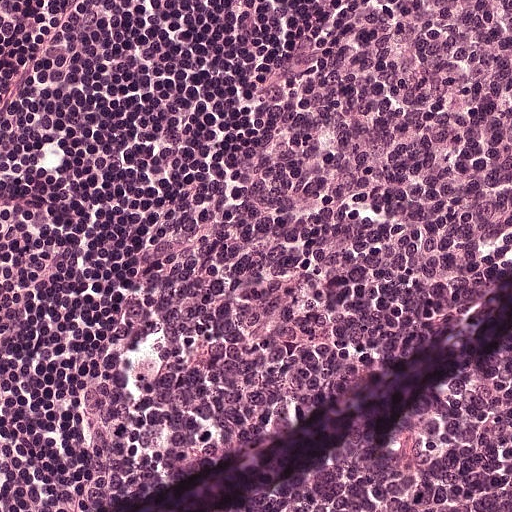
Lymph node section stained with H&E, from a whole-slide image of a breast-cancer sentinel node. Magnification about 20×, about 0.25 mm across the frame.
Question: Does this lymph node field contain metastatic tumour?
Answer: No. No metastatic tumour is outlined in this field.